Image:
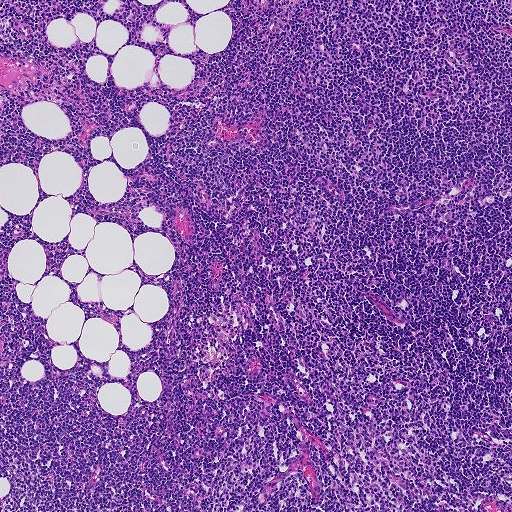
H&E-stained section of a sentinel lymph node (breast cancer), from a whole-slide image, viewed at about 5×: the field is about 0.93 mm across.
Question:
Is any metastatic breast cancer visible in this crop?
Answer:
No. No metastatic tumour is outlined in this field.